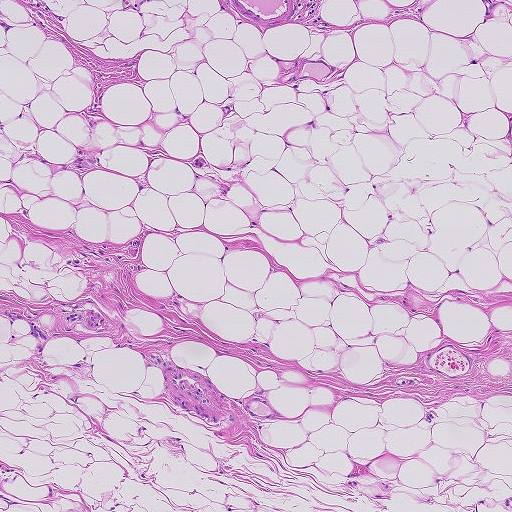
H&E-stained section of a sentinel lymph node (breast cancer), from a whole-slide image, viewed at about 5×: the field is about 0.93 mm across.
Question: Is any metastatic breast cancer visible in this crop?
Answer: No. No metastatic tumour is outlined in this field.